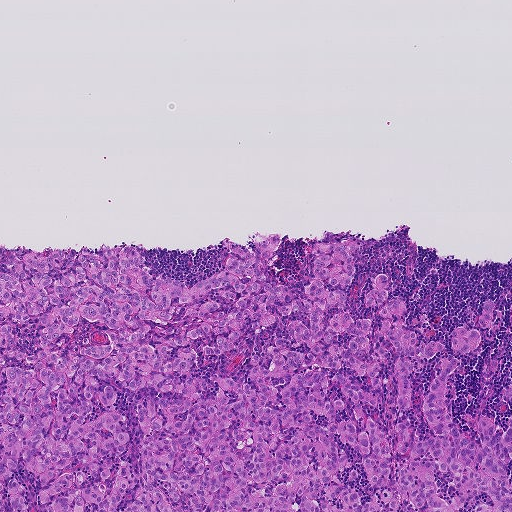
Lymph node section stained with H&E, from a whole-slide image of a breast-cancer sentinel node. Magnification about 5×, about 0.93 mm across the frame.
This field holds annotated metastatic tumour.
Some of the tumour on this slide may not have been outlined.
Metastatic tumour outline, simplified to 23 points and listed clockwise in crop pixels (x, y): (280, 235), (269, 278), (302, 304), (310, 249), (354, 240), (352, 320), (375, 340), (380, 273), (393, 321), (444, 345), (411, 360), (415, 441), (452, 330), (494, 300), (445, 390), (481, 448), (465, 417), (511, 417), (511, 511), (0, 511), (0, 244), (127, 246), (190, 287).
About 45% of the image area is annotated as tumour.